Question: 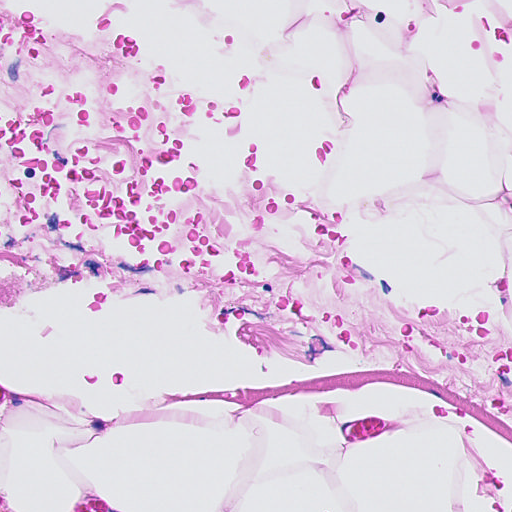
Which magnification is this H&E lymph node field most likely shown at?

Choices:
 (A) about 20×
 (B) about 5×
 (C) about 10×
 (D) about 40×
 (E) about 2.5×

Answer: (A) about 20×
Lymph node section stained with H&E, from a whole-slide image of a breast-cancer sentinel node. Magnification about 20×, about 0.23 mm across the frame.